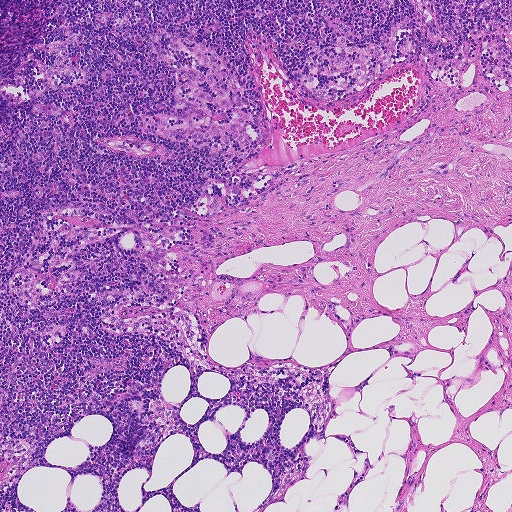
Lymph node section stained with H&E, from a whole-slide image of a breast-cancer sentinel node. Magnification about 5×, about 0.93 mm across the frame.